Image:
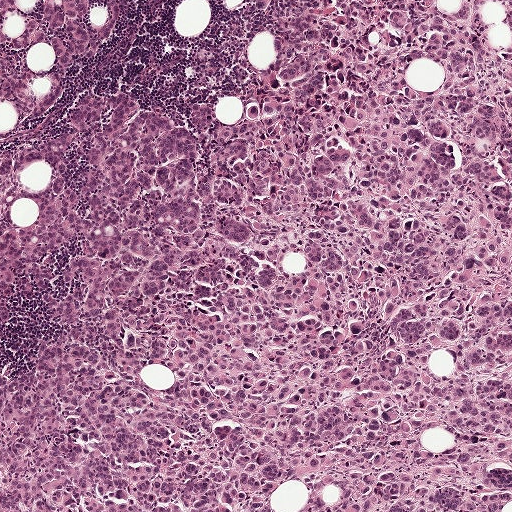
Lymph node section stained with H&E, from a whole-slide image of a breast-cancer sentinel node. Magnification about 5×, about 1 mm across the frame.
Question:
Describe where the metastatic carcinoma lies in this crop.
Answer:
Three metastatic tumour regions, each outlined as a closed clockwise path in crop pixels (x, y), largest first: region 1: (293, 0), (437, 0), (455, 15), (463, 0), (511, 0), (511, 502), (504, 511), (303, 511), (310, 494), (296, 480), (272, 494), (273, 511), (0, 511), (0, 134), (12, 146), (30, 142), (76, 100), (110, 90), (178, 118), (206, 102), (236, 124), (251, 69), (274, 62), (274, 32); region 2: (0, 0), (16, 0), (15, 15), (3, 27), (5, 34), (18, 40), (26, 30), (26, 13), (36, 8), (38, 0), (121, 0), (119, 22), (108, 48), (46, 107), (14, 127), (16, 111), (1, 103); region 3: (256, 0), (274, 0), (274, 8), (269, 12), (259, 12), (256, 9), (254, 1).
Region 2 encloses two non-tumour holes totalling about 15% of its area.
The annotated tumour makes up about 90% of the crop.